Question: 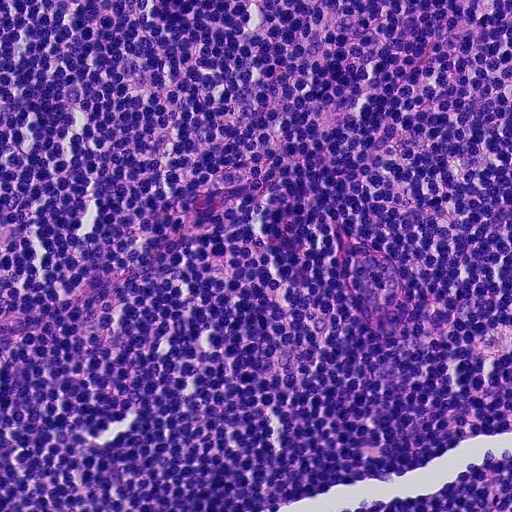
Which magnification is this H&E lymph node field most likely shown at?

Choices:
 (A) about 2.5×
 (B) about 20×
 (C) about 10×
 (D) about 5×
 (E) about 40×

Answer: (B) about 20×
Lymph node section stained with H&E, from a whole-slide image of a breast-cancer sentinel node. Magnification about 20×, about 0.23 mm across the frame.